H&E-stained section of a sentinel lymph node (breast cancer), from a whole-slide image, viewed at about 5×: the field is about 1 mm across.
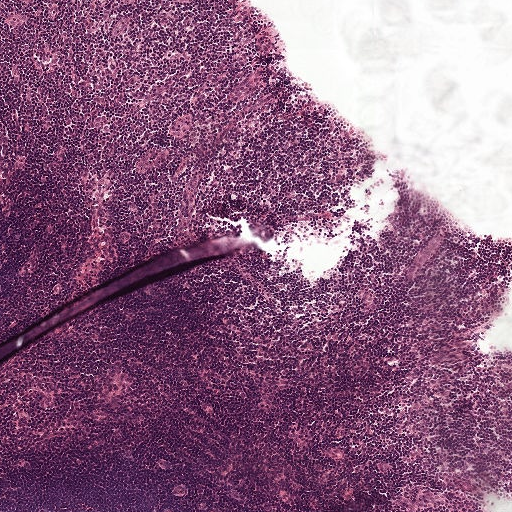
Question: Is there metastatic carcinoma in this field?
Answer: No, this field holds no outlined metastasis.